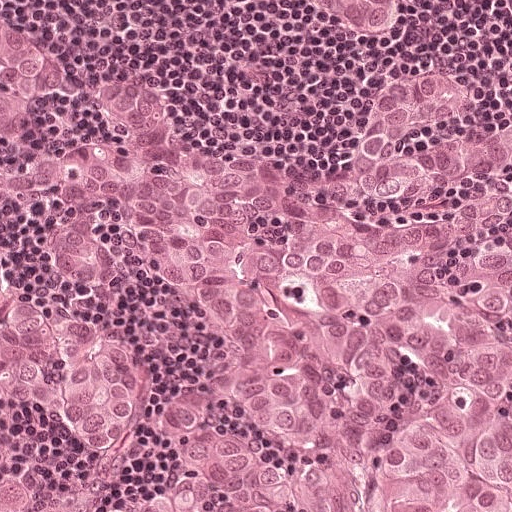
Lymph node section stained with H&E, from a whole-slide image of a breast-cancer sentinel node. Magnification about 20×, about 0.25 mm across the frame.
This field holds annotated metastatic tumour.
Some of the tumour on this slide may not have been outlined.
Outlines of two tumour regions, largest first (closed clockwise paths, crop pixels): region 1: (150, 64), (206, 140), (261, 150), (341, 148), (404, 69), (459, 69), (470, 110), (511, 108), (511, 511), (125, 511), (156, 482), (161, 412), (225, 385), (161, 332), (161, 292), (82, 305), (54, 292), (38, 260), (75, 137), (111, 116), (106, 76); region 2: (256, 0), (411, 0), (415, 8), (415, 21), (414, 28), (409, 28), (404, 35), (393, 42), (391, 48), (382, 53), (343, 54), (322, 50), (304, 42), (302, 37), (284, 28).
The annotated tumour makes up about 60% of the crop.